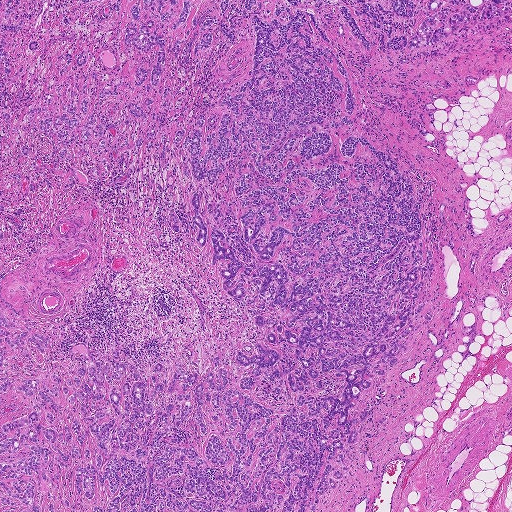
H&E-stained section of a sentinel lymph node (breast cancer), from a whole-slide image, viewed at about 2.5×: the field is about 1.9 mm across.
Question: Is any metastatic breast cancer visible in this crop?
Answer: Yes.
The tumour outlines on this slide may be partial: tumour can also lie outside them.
Tumour region outline (a closed clockwise path, crop pixels): (0, 0), (511, 0), (410, 54), (367, 34), (370, 55), (324, 21), (354, 90), (349, 133), (392, 155), (422, 198), (434, 265), (416, 306), (434, 315), (414, 314), (400, 360), (367, 380), (349, 470), (315, 510), (0, 511).
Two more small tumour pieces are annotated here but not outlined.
About 75% of the image area is annotated as tumour.